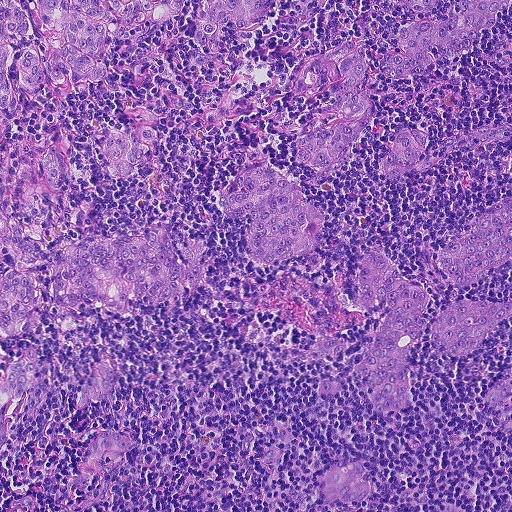
H&E-stained section of a sentinel lymph node (breast cancer), from a whole-slide image, viewed at about 10×: the field is about 0.46 mm across.
Outlines of the eight largest metastatic tumour regions, each a closed clockwise path in crop pixels (x, y), largest first: region 1: (56, 145), (66, 166), (62, 190), (48, 188), (4, 208), (6, 220), (24, 236), (58, 246), (163, 224), (174, 239), (196, 238), (210, 248), (201, 280), (192, 288), (183, 286), (183, 298), (174, 306), (141, 296), (134, 302), (132, 314), (121, 318), (110, 318), (90, 303), (60, 308), (51, 301), (50, 268), (21, 263), (38, 278), (36, 301), (28, 310), (38, 314), (38, 326), (0, 336), (0, 179), (10, 182), (23, 163), (37, 171); region 2: (32, 0), (185, 0), (177, 18), (167, 24), (132, 26), (125, 36), (114, 40), (98, 58), (109, 64), (107, 76), (96, 82), (62, 86), (49, 83), (38, 88), (27, 88), (18, 81), (20, 58), (26, 48), (38, 52), (42, 58), (52, 52), (47, 41), (37, 34), (30, 10); region 3: (369, 250), (380, 251), (401, 276), (422, 286), (428, 294), (424, 327), (409, 357), (414, 401), (408, 410), (396, 411), (374, 409), (352, 370), (366, 354), (388, 315), (389, 304), (378, 300), (370, 308), (360, 307), (350, 300), (352, 278), (361, 258); region 4: (253, 161), (273, 169), (299, 190), (302, 200), (321, 212), (318, 245), (312, 255), (290, 258), (280, 263), (257, 262), (247, 255), (243, 244), (251, 223), (249, 212), (238, 218), (227, 218), (221, 208), (223, 198), (236, 176); region 5: (350, 38), (359, 45), (368, 66), (366, 76), (354, 90), (374, 102), (374, 113), (352, 153), (336, 168), (325, 170), (293, 162), (292, 152), (296, 142), (304, 134), (336, 126), (340, 116), (334, 95), (341, 74), (333, 62), (323, 58), (322, 55); region 6: (457, 0), (506, 0), (494, 22), (486, 32), (480, 32), (469, 51), (459, 56), (448, 57), (433, 48), (431, 70), (421, 76), (388, 78), (382, 70), (385, 59), (395, 54), (407, 54), (400, 45), (399, 34), (405, 26), (426, 18), (448, 16); region 7: (511, 199), (511, 258), (478, 282), (456, 283), (446, 277), (434, 259), (446, 241), (468, 233), (488, 208), (498, 201); region 8: (470, 297), (502, 302), (511, 299), (511, 317), (490, 329), (478, 347), (458, 357), (446, 357), (432, 341), (429, 330), (432, 319), (448, 304), (458, 298).
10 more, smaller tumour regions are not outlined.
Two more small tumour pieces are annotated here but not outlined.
About 25% of this field is tumour.